This is a crop of a whole-slide image: an H&E-stained breast-cancer sentinel lymph node section at roughly 5× magnification (the crop spans about 1 mm).
Image:
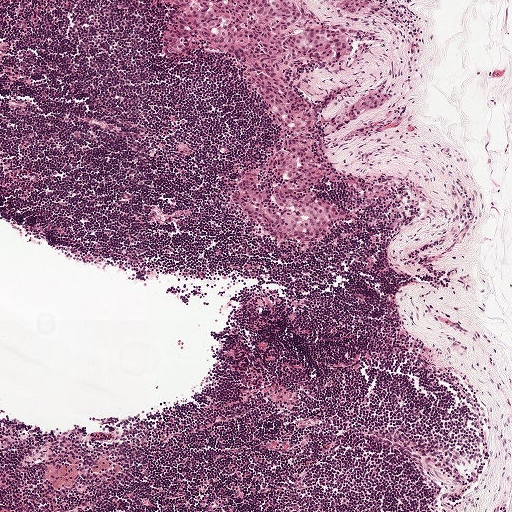
Question:
Which parts of this field are metastatic tumour?
Answer:
Boundaries of three metastatic tumour regions, simplified and listed clockwise, largest first: region 1: (168, 0), (298, 0), (316, 25), (349, 42), (349, 53), (337, 59), (313, 56), (292, 64), (324, 166), (312, 192), (342, 214), (332, 235), (292, 247), (231, 210), (232, 190), (276, 155), (279, 137), (267, 105), (229, 58), (161, 56), (164, 26), (175, 14); region 2: (383, 84), (390, 98), (362, 120), (347, 121), (344, 114), (348, 104), (368, 90); region 3: (332, 0), (373, 0), (373, 1), (369, 7), (350, 15), (346, 15), (341, 14), (336, 9), (333, 5).
The annotated tumour makes up about 10% of the crop.